Question: 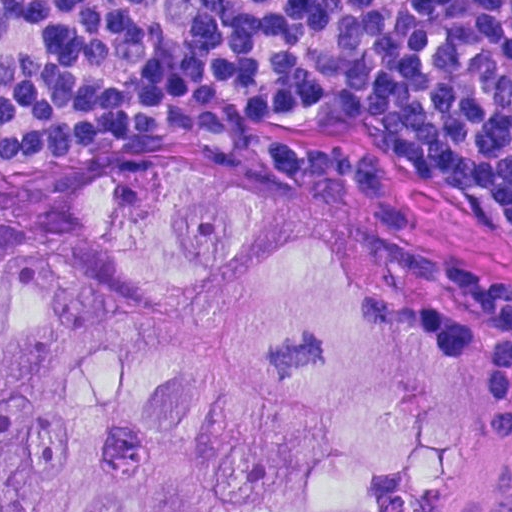
At roughly what magnification is this field shown?

Choices:
 (A) about 40×
 (B) about 20×
 (C) about 2.5×
 (D) about 10×
 (E) about 5×

Answer: (A) about 40×
A 0.12-mm field of an H&E-stained sentinel lymph node from a breast-cancer patient (whole-slide image), shown at about 40×.
Metastatic tumour outline, simplified to 12 points and listed clockwise in crop pixels (x, y): (124, 156), (203, 158), (282, 189), (344, 245), (387, 312), (461, 346), (491, 419), (469, 496), (443, 511), (0, 511), (0, 241), (49, 191).
About 55% of the image area is annotated as tumour.